Question: 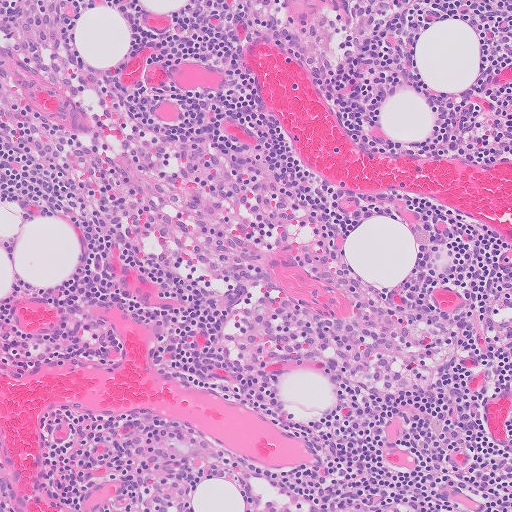
At roughly what magnification is this field shown?

Choices:
 (A) about 5×
 (B) about 40×
 (C) about 20×
 (D) about 2.5×
 (E) about 10×

Answer: (E) about 10×
H&E-stained section of a sentinel lymph node (breast cancer), from a whole-slide image, viewed at about 10×: the field is about 0.51 mm across.